Question: 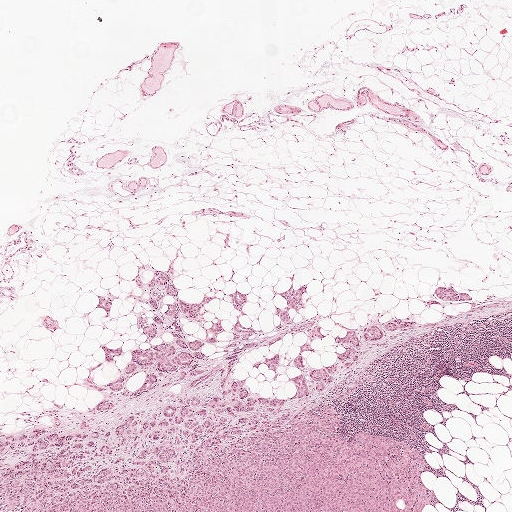
Lymph node section stained with H&E, from a whole-slide image of a breast-cancer sentinel node. Magnification about 2.5×, about 2.0 mm across the frame.
About how much of this crop is taken up by metastatic carcinoma?

Choices:
 (A) about 5% or less
 (B) about 25% to 45%
 (C) about 50% or more
 (D) about 10% to 20%
 (E) none: no tumour is outlined

Answer: (D) about 10% to 20%
About 20% of the field is tumour.
Boundaries of five metastatic tumour regions, simplified and listed clockwise, largest first: region 1: (158, 268), (179, 299), (213, 295), (222, 331), (180, 318), (187, 339), (218, 338), (209, 357), (227, 349), (236, 289), (264, 337), (277, 291), (307, 284), (287, 311), (318, 314), (315, 368), (344, 349), (340, 324), (413, 319), (301, 398), (284, 378), (298, 368), (252, 364), (277, 354), (294, 365), (303, 331), (231, 372), (283, 398), (277, 414), (329, 406), (342, 434), (408, 442), (436, 508), (0, 510), (0, 435), (98, 426), (131, 349), (172, 338), (137, 328); region 2: (451, 282), (458, 290), (466, 291), (469, 293), (470, 298), (468, 300), (444, 300), (435, 294), (435, 287), (451, 284); region 3: (101, 344), (108, 347), (115, 347), (121, 345), (123, 351), (120, 354), (115, 355), (115, 356), (117, 357), (113, 361), (106, 361), (104, 354), (102, 349), (100, 348); region 4: (100, 294), (110, 297), (111, 303), (110, 308), (107, 312), (101, 308), (96, 308), (98, 303), (97, 295); region 5: (436, 298), (442, 301), (442, 305), (438, 304), (434, 304), (432, 305), (426, 305), (425, 304), (425, 301), (427, 300).